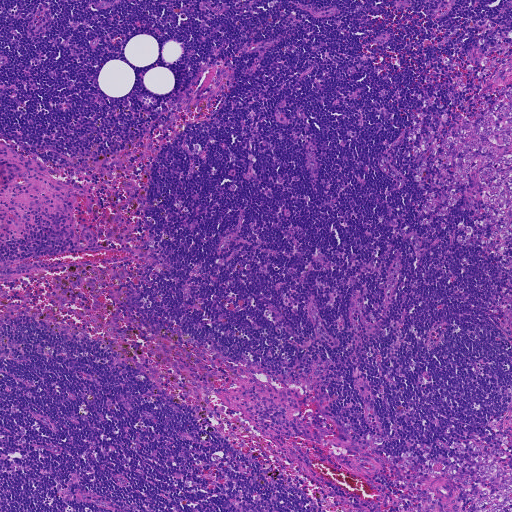
H&E-stained section of a sentinel lymph node (breast cancer), from a whole-slide image, viewed at about 5×: the field is about 0.93 mm across.
Boundaries of five metastatic tumour regions, simplified and listed clockwise, largest first: region 1: (511, 82), (511, 245), (481, 245), (479, 239), (457, 243), (460, 229), (467, 226), (489, 236), (493, 225), (478, 227), (473, 221), (489, 214), (481, 200), (479, 169), (471, 175), (470, 182), (464, 186), (449, 213), (424, 225), (427, 218), (421, 212), (421, 205), (437, 190), (416, 184), (414, 176), (422, 163), (428, 165), (427, 174), (438, 169), (437, 162), (428, 150), (433, 144), (461, 123), (476, 118); region 2: (457, 440), (464, 440), (471, 443), (486, 444), (511, 455), (511, 511), (472, 511), (472, 500), (481, 487), (475, 483), (469, 488), (455, 482), (461, 468), (460, 460), (451, 446); region 3: (494, 52), (504, 59), (491, 78), (474, 89), (459, 89), (449, 71), (440, 65), (443, 56), (466, 64), (477, 63), (486, 54); region 4: (444, 110), (451, 113), (444, 131), (427, 148), (415, 155), (409, 148), (405, 136), (418, 111), (429, 111), (426, 120), (426, 130), (435, 122); region 5: (511, 294), (511, 335), (510, 334), (508, 326), (508, 319), (501, 314), (497, 314), (490, 312), (491, 304), (496, 299).
The annotated tumour makes up about 5% of the crop.